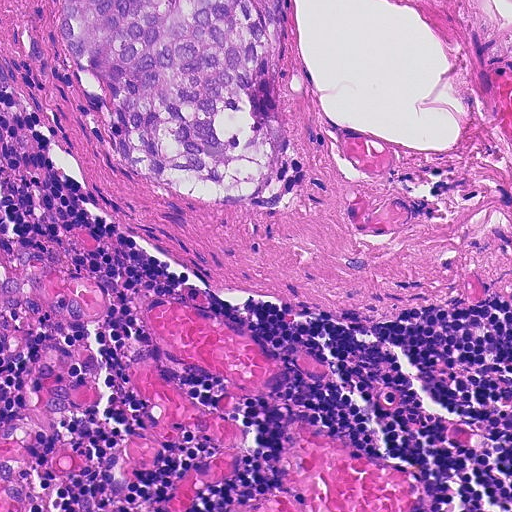
A 0.23-mm field of an H&E-stained sentinel lymph node from a breast-cancer patient (whole-slide image), shown at about 20×.
One metastatic tumour region; its boundary, reduced to 10 corners and listed clockwise: (59, 0), (286, 0), (272, 85), (290, 140), (294, 197), (278, 209), (221, 204), (128, 170), (114, 156), (56, 31).
The annotated tumour makes up about 15% of the crop.